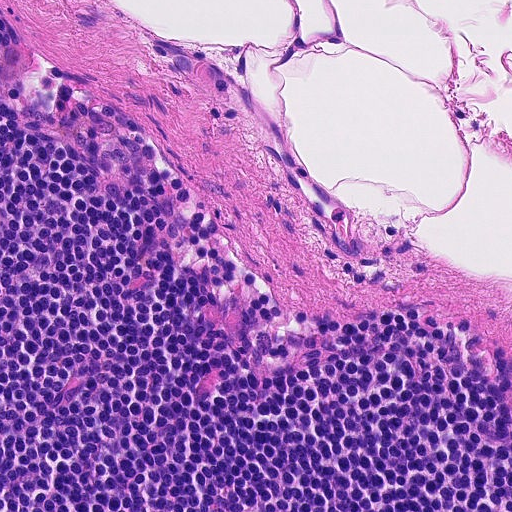
A 0.23-mm field of an H&E-stained sentinel lymph node from a breast-cancer patient (whole-slide image), shown at about 20×.